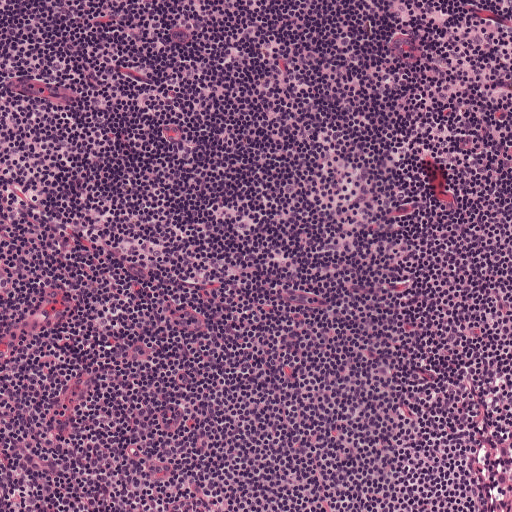
H&E-stained section of a sentinel lymph node (breast cancer), from a whole-slide image, viewed at about 10×: the field is about 0.5 mm across.